Question: 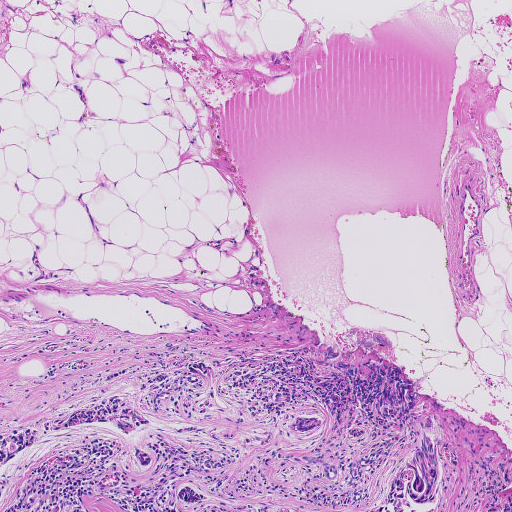
Lymph node section stained with H&E, from a whole-slide image of a breast-cancer sentinel node. Magnification about 5×, about 0.93 mm across the frame.
Estimate the proportion of this field that is metastatic tumour.

Choices:
 (A) about 25% to 45%
 (B) about 5% or less
 (C) about 50% or more
 (D) none: no tumour is outlined
 (E) about 10% to 20%

Answer: (B) about 5% or less
The eight largest tumour regions' boundaries, simplified and listed clockwise, largest first: region 1: (369, 358), (383, 358), (407, 372), (417, 390), (417, 402), (410, 418), (402, 428), (378, 428), (359, 417), (337, 423), (312, 392), (320, 374), (330, 374), (339, 361), (353, 363), (362, 368), (366, 376), (370, 370), (362, 360); region 2: (120, 394), (133, 396), (138, 407), (154, 422), (134, 434), (140, 445), (150, 452), (152, 463), (144, 472), (126, 457), (126, 442), (116, 432), (103, 428), (74, 427), (46, 438), (23, 455), (10, 460), (0, 494), (0, 432), (6, 430); region 3: (431, 430), (437, 432), (444, 450), (445, 481), (438, 511), (360, 511), (380, 500), (395, 469), (421, 436); region 4: (181, 482), (192, 482), (206, 489), (211, 500), (204, 504), (190, 506), (179, 504), (173, 491); region 5: (306, 414), (322, 414), (323, 422), (317, 431), (303, 434), (291, 432), (288, 425), (295, 416); region 6: (190, 360), (203, 360), (213, 368), (213, 377), (202, 377), (190, 372), (187, 366); region 7: (158, 373), (170, 376), (162, 385), (142, 391), (139, 388), (144, 379); region 8: (358, 425), (366, 428), (367, 434), (361, 438), (354, 439), (348, 435), (347, 428).
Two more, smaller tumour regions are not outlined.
About 5% of the field is tumour.